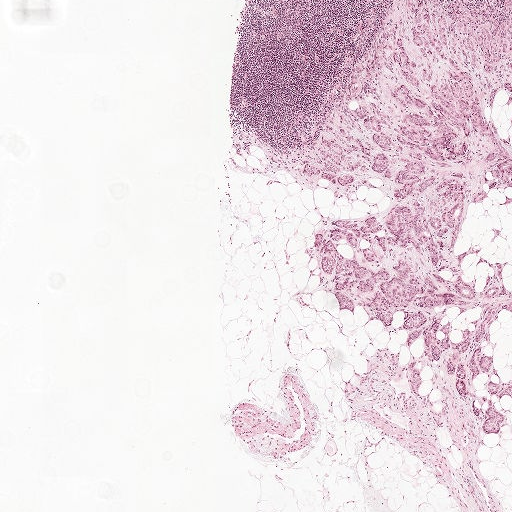
A 2.0-mm field of an H&E-stained sentinel lymph node from a breast-cancer patient (whole-slide image), shown at about 2.5×.
Question: Which parts of this field are metastatic tumour?
Answer: Metastatic tumour outline, simplified to 39 points and listed clockwise in crop pixels (x, y): (511, 0), (511, 104), (501, 90), (486, 112), (509, 133), (511, 188), (490, 189), (487, 172), (454, 250), (482, 252), (440, 274), (482, 291), (493, 269), (475, 266), (481, 256), (507, 262), (511, 312), (482, 350), (499, 375), (474, 381), (490, 397), (485, 383), (511, 378), (511, 400), (495, 401), (504, 427), (484, 433), (428, 364), (407, 391), (403, 332), (340, 312), (306, 251), (318, 223), (390, 206), (378, 178), (336, 196), (301, 185), (301, 172), (390, 2).
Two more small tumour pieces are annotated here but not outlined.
About 20% of this field is tumour.